A 1.9-mm field of an H&E-stained sentinel lymph node from a breast-cancer patient (whole-slide image), shown at about 2.5×.
Question: 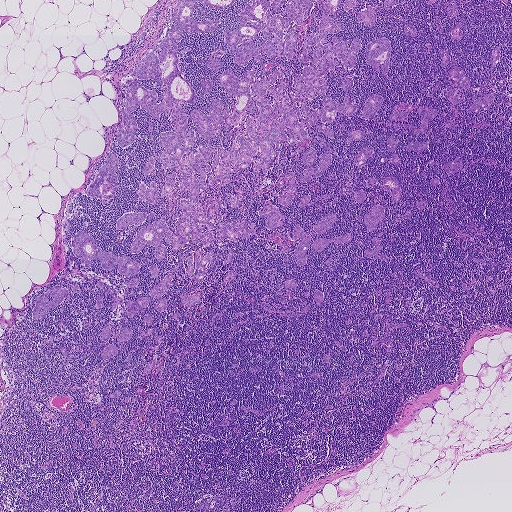
About how much of this crop is taken up by metastatic carcinoma?

Choices:
 (A) about 50% or more
 (B) none: no tumour is outlined
 (C) about 25% to 45%
 (D) about 10% to 20%
 (E) about 5% or less

Answer: (D) about 10% to 20%
Eight metastatic tumour regions, each outlined as a closed clockwise path in crop pixels (x, y), largest first: region 1: (285, 0), (275, 11), (272, 7), (264, 10), (260, 4), (255, 7), (255, 15), (265, 22), (276, 15), (287, 17), (284, 12), (287, 0), (313, 0), (309, 16), (301, 24), (293, 21), (286, 28), (282, 28), (283, 32), (293, 27), (296, 33), (292, 58), (288, 59), (282, 54), (269, 57), (263, 51), (259, 54), (262, 57), (259, 60), (255, 62), (252, 56), (246, 66), (234, 64), (234, 53), (226, 44), (223, 31), (236, 28), (244, 3), (250, 5), (253, 1); region 2: (80, 230), (87, 232), (94, 244), (104, 252), (112, 254), (116, 257), (126, 256), (140, 263), (138, 268), (140, 270), (137, 274), (127, 276), (120, 273), (116, 264), (111, 270), (106, 270), (100, 261), (95, 259), (90, 260), (89, 265), (82, 263), (71, 249), (74, 235); region 3: (113, 150), (117, 160), (116, 171), (118, 178), (115, 193), (106, 204), (102, 204), (100, 201), (102, 198), (87, 196), (85, 193), (87, 189), (107, 155); region 4: (382, 37), (387, 38), (390, 45), (387, 77), (367, 63), (365, 58), (366, 45), (370, 41); region 5: (57, 286), (67, 290), (68, 295), (49, 310), (44, 318), (33, 318), (32, 310), (37, 298), (46, 292), (50, 288); region 6: (296, 225), (299, 225), (304, 232), (310, 236), (309, 244), (306, 252), (307, 263), (303, 265), (297, 265), (291, 255), (300, 242), (301, 239), (298, 238), (293, 240), (291, 238), (291, 232), (294, 227); region 7: (197, 251), (199, 251), (202, 256), (204, 258), (206, 253), (208, 252), (211, 252), (212, 257), (210, 262), (205, 264), (206, 273), (201, 282), (196, 277), (191, 279), (191, 276), (196, 275), (199, 270), (194, 267), (191, 275), (189, 276), (187, 274), (186, 268), (188, 266), (187, 260), (190, 256), (192, 258), (193, 263); region 8: (267, 203), (272, 205), (283, 216), (282, 226), (273, 228), (265, 226), (266, 216), (260, 217), (259, 215), (262, 207).
One more annotated tumour region covers about 10% of the frame and lies mostly in its top half.
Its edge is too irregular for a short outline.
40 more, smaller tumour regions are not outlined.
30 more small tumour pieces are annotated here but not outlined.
About 15% of the field is tumour.